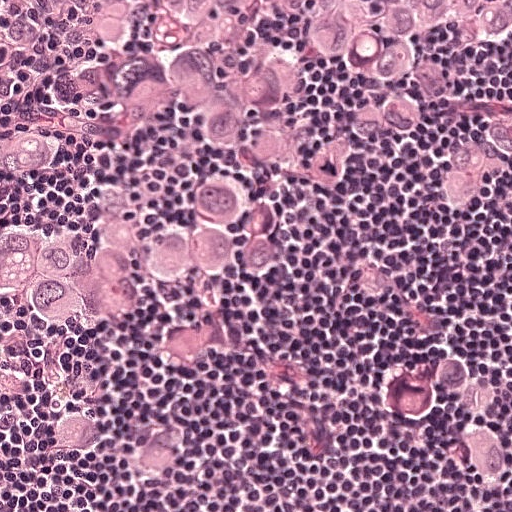
Lymph node section stained with H&E, from a whole-slide image of a breast-cancer sentinel node. Magnification about 20×, about 0.25 mm across the frame.
Boundaries of three metastatic tumour regions, simplified and listed clockwise, largest first: region 1: (0, 0), (511, 0), (511, 150), (298, 158), (258, 205), (227, 300), (164, 362), (46, 362), (0, 339); region 2: (511, 164), (511, 511), (432, 511), (426, 477), (398, 428), (395, 380), (409, 358), (409, 332), (398, 306), (399, 173), (409, 166); region 3: (42, 398), (84, 400), (113, 414), (150, 420), (136, 420), (142, 426), (156, 426), (190, 440), (200, 466), (200, 492), (136, 493), (64, 466), (33, 428), (36, 406).
About 65% of the image area is annotated as tumour.